Question: 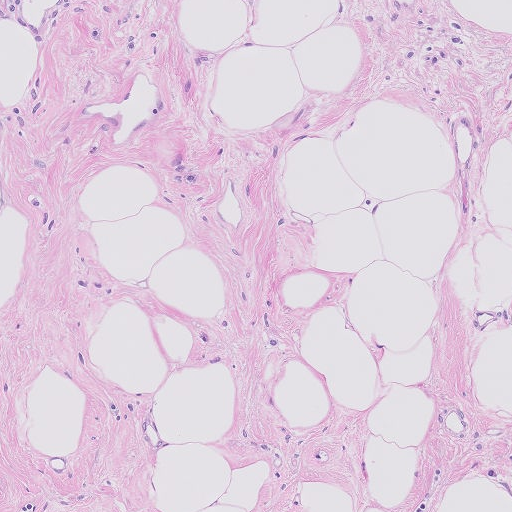
At roughly what magnification is this field shown?

Choices:
 (A) about 5×
 (B) about 20×
 (C) about 40×
 (D) about 10×
 (E) about 2.5×

Answer: (D) about 10×
H&E-stained section of a sentinel lymph node (breast cancer), from a whole-slide image, viewed at about 10×: the field is about 0.51 mm across.